Image:
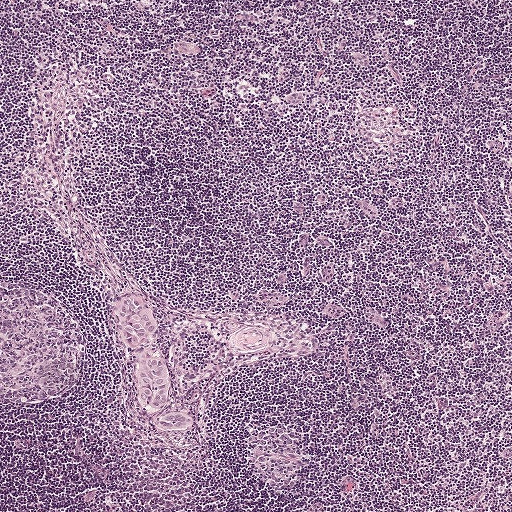
H&E-stained section of a sentinel lymph node (breast cancer), from a whole-slide image, viewed at about 5×: the field is about 1 mm across.
Question:
Is there metastatic carcinoma in this field?
Answer:
Yes.
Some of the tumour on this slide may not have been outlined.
Metastatic tumour outline, simplified to 21 points and listed clockwise in crop pixels (x, y): (128, 293), (134, 294), (153, 311), (158, 330), (152, 341), (153, 352), (162, 356), (172, 379), (168, 405), (161, 412), (176, 410), (193, 417), (192, 423), (184, 427), (167, 429), (157, 426), (139, 404), (135, 374), (123, 332), (116, 319), (117, 304).
The annotated tumour makes up under 5% of the crop.

Image:
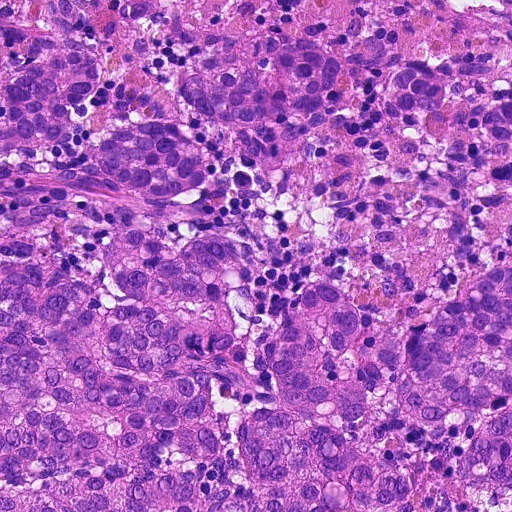
A 0.23-mm field of an H&E-stained sentinel lymph node from a breast-cancer patient (whole-slide image), shown at about 20×.
Question:
Is there metastatic carcinoma in this field?
Answer:
Yes.
Boundaries of two metastatic tumour regions, simplified and listed clockwise, largest first: region 1: (39, 0), (168, 0), (152, 65), (174, 96), (172, 72), (187, 54), (256, 26), (326, 26), (344, 10), (408, 48), (482, 41), (499, 56), (485, 88), (511, 93), (511, 148), (498, 155), (480, 200), (489, 256), (511, 255), (511, 511), (0, 511), (0, 19), (44, 32); region 2: (511, 223), (511, 254), (499, 234).
The annotated tumour makes up about 95% of the crop.

Image:
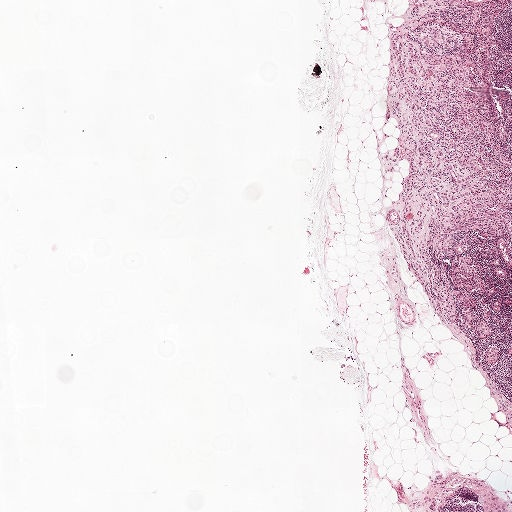
This is a crop of a whole-slide image: an H&E-stained breast-cancer sentinel lymph node section at roughly 2.5× magnification (the crop spans about 2.0 mm).
Question:
Is there metastatic carcinoma in this field?
Answer:
Yes.
Outlines of four tumour regions, largest first (closed clockwise paths, crop pixels): region 1: (408, 40), (468, 63), (467, 96), (489, 103), (480, 107), (495, 129), (511, 115), (505, 143), (498, 139), (511, 164), (511, 241), (477, 228), (453, 245), (476, 261), (482, 287), (460, 291), (473, 322), (492, 328), (486, 338), (434, 310), (403, 251), (411, 164), (387, 101), (394, 47); region 2: (490, 27), (493, 31), (492, 41), (489, 46), (487, 56), (483, 57), (477, 57), (476, 48), (483, 40), (483, 30); region 3: (488, 345), (495, 345), (500, 348), (500, 358), (496, 365), (488, 365), (485, 363), (485, 349); region 4: (475, 8), (481, 10), (480, 31), (479, 33), (471, 33), (468, 28), (468, 23).
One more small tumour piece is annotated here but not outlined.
About 10% of this field is tumour.

Image:
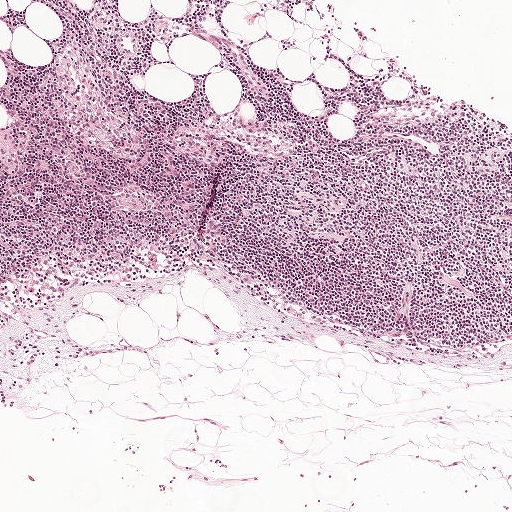
H&E-stained section of a sentinel lymph node (breast cancer), from a whole-slide image, viewed at about 5×: the field is about 1 mm across.
Question:
Is there metastatic carcinoma in this field?
Answer:
No: no metastatic tumour is outlined anywhere in this field.